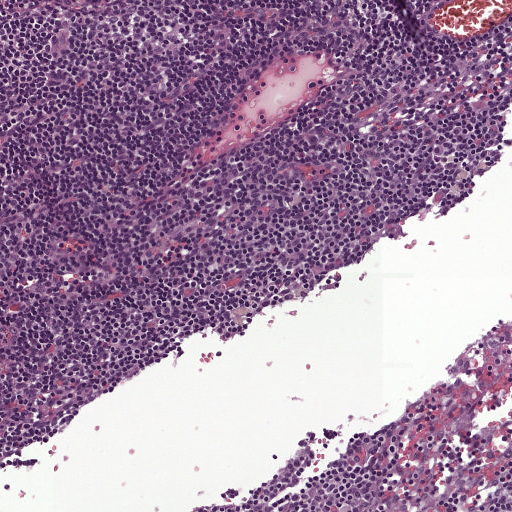
This is a crop of a whole-slide image: an H&E-stained breast-cancer sentinel lymph node section at roughly 10× magnification (the crop spans about 0.5 mm).